Question: 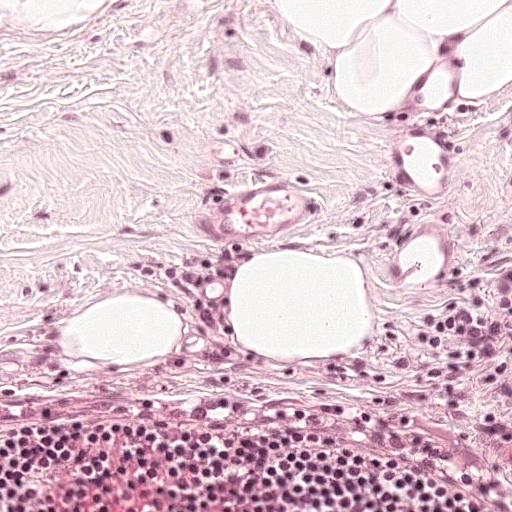
About what magnification does this crop show?

Choices:
 (A) about 2.5×
 (B) about 20×
 (C) about 5×
 (D) about 40×
 (E) about 10×

Answer: (B) about 20×
This is a crop of a whole-slide image: an H&E-stained breast-cancer sentinel lymph node section at roughly 20× magnification (the crop spans about 0.25 mm).